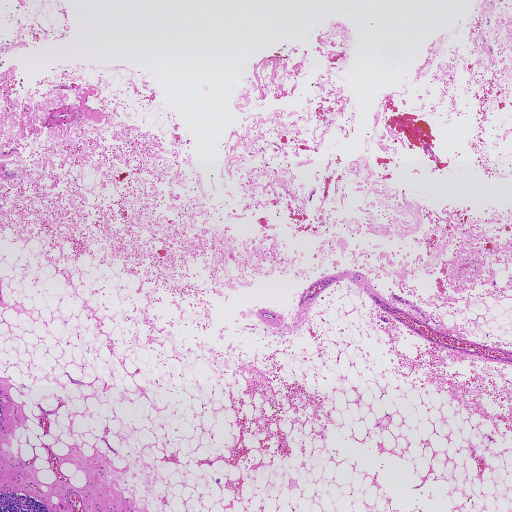
Lymph node section stained with H&E, from a whole-slide image of a breast-cancer sentinel node. Magnification about 2.5×, about 1.9 mm across the frame.